Question: 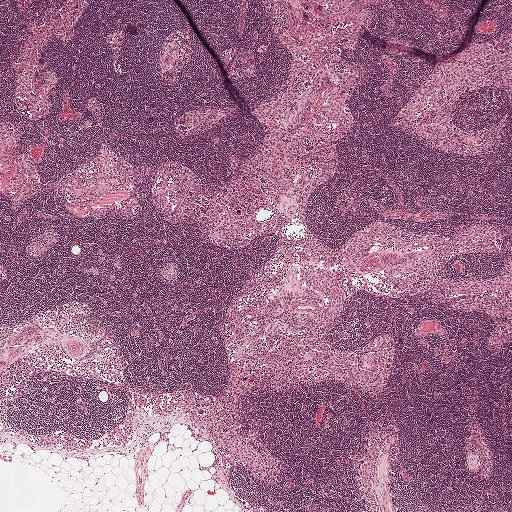
H&E-stained section of a sentinel lymph node (breast cancer), from a whole-slide image, viewed at about 2.5×: the field is about 2.0 mm across.
What fraction of the image area is metastatic tumour?

Choices:
 (A) none: no tumour is outlined
 (B) about 50% or more
 (C) about 10% to 20%
 (D) about 5% or less
 (E) about 25% to 45%

Answer: (A) none: no tumour is outlined
No metastatic tumour is outlined in this field.